H&E-stained section of a sentinel lymph node (breast cancer), from a whole-slide image, viewed at about 20×: the field is about 0.25 mm across.
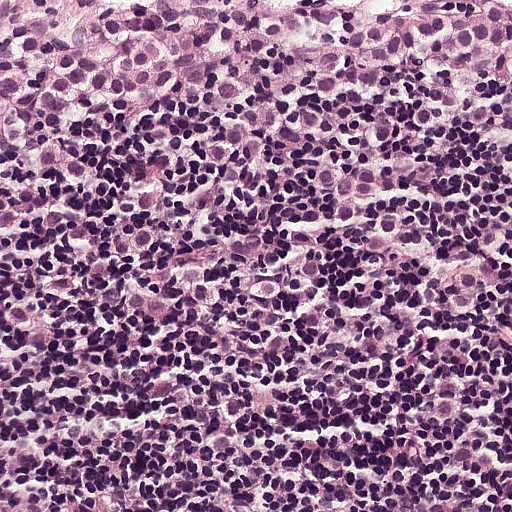
The outlined metastatic tumour's edge, as a closed clockwise path of 4 points: (0, 0), (511, 0), (511, 181), (0, 174).
Tumour covers about 35% of the frame.